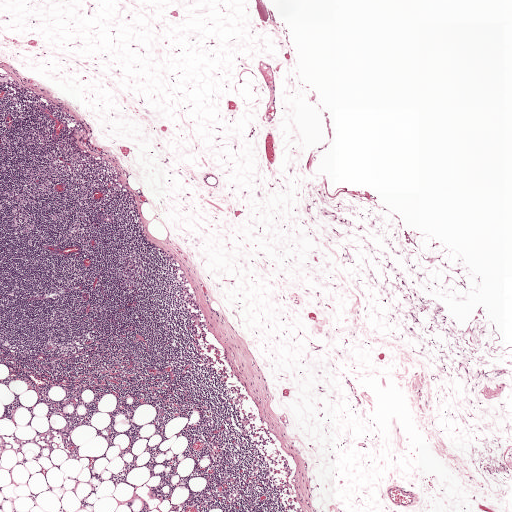
This is a crop of a whole-slide image: an H&E-stained breast-cancer sentinel lymph node section at roughly 2.5× magnification (the crop spans about 2.0 mm).
Metastatic tumour outline, simplified to 10 points and listed clockwise in crop pixels (x, y): (98, 213), (105, 213), (110, 214), (115, 218), (115, 222), (115, 225), (113, 225), (106, 224), (96, 216), (96, 214).
Under 5% of the image area is annotated as tumour.